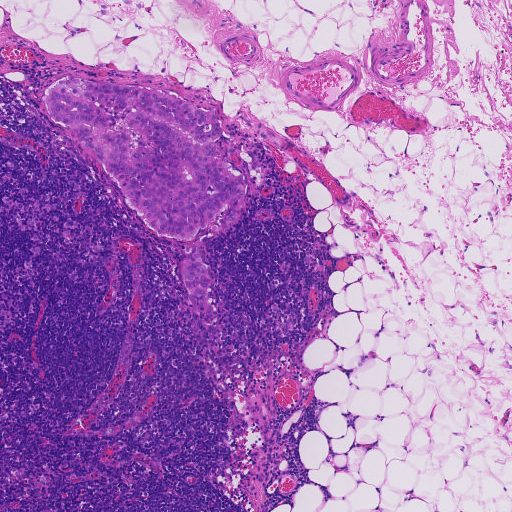
Lymph node section stained with H&E, from a whole-slide image of a breast-cancer sentinel node. Magnification about 5×, about 0.93 mm across the frame.
Question: Which parts of this field are metastatic tumour?
Answer: Two metastatic tumour regions, each outlined as a closed clockwise path in crop pixels (x, y), largest first: region 1: (69, 75), (159, 91), (214, 110), (223, 130), (211, 158), (224, 160), (244, 183), (234, 224), (221, 230), (220, 215), (200, 228), (192, 240), (165, 238), (147, 227), (45, 104), (47, 87); region 2: (196, 252), (208, 267), (211, 280), (204, 298), (207, 303), (212, 306), (213, 312), (205, 314), (194, 309), (181, 270), (190, 254).
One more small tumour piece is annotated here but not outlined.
The annotated tumour makes up about 10% of the crop.